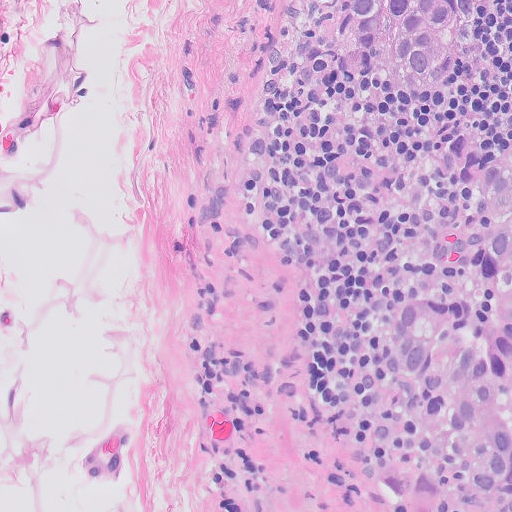
Lymph node section stained with H&E, from a whole-slide image of a breast-cancer sentinel node. Magnification about 20×, about 0.26 mm across the frame.
Question: Where is the metastatic tumour in this field?
Answer: Two metastatic tumour regions, each outlined as a closed clockwise path in crop pixels (x, y), largest first: region 1: (511, 135), (511, 511), (395, 511), (404, 498), (428, 486), (454, 484), (432, 432), (398, 390), (380, 336), (388, 308), (468, 288), (464, 232), (472, 180); region 2: (321, 0), (483, 0), (477, 32), (442, 78), (420, 94), (393, 95), (346, 68), (326, 40), (326, 10).
About 15% of this field is tumour.